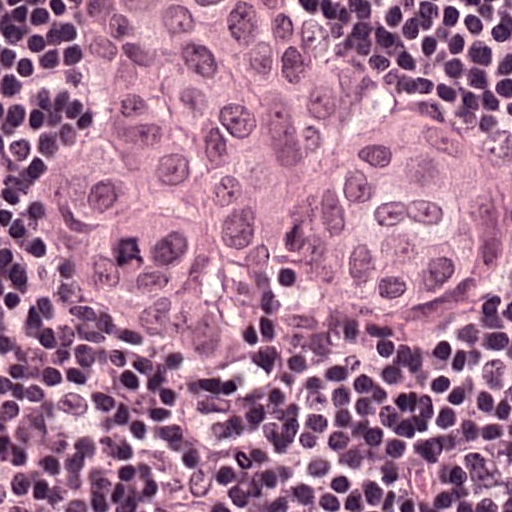
A 0.12-mm field of an H&E-stained sentinel lymph node from a breast-cancer patient (whole-slide image), shown at about 40×.
This field holds annotated metastatic tumour.
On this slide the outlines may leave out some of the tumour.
Tumour region outline (a closed clockwise path, crop pixels): (316, 0), (340, 30), (435, 62), (481, 98), (511, 137), (511, 280), (449, 380), (290, 406), (149, 398), (35, 326), (8, 271), (4, 194), (26, 126), (54, 94), (63, 7).
About 65% of the image area is annotated as tumour.